Question: 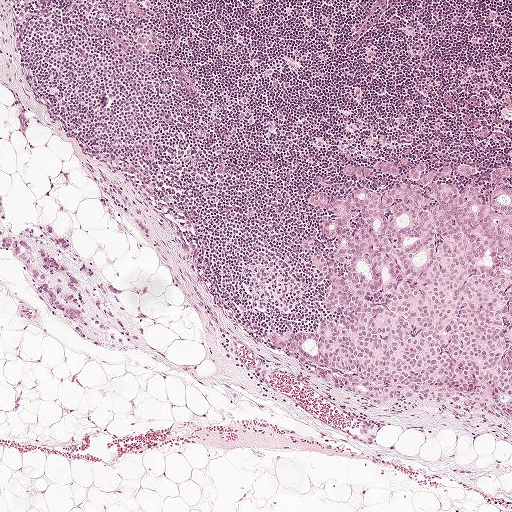
H&E-stained section of a sentinel lymph node (breast cancer), from a whole-slide image, viewed at about 5×: the field is about 1 mm across.
Estimate the proportion of this field that is metastatic tumour.

Choices:
 (A) about 25% to 45%
 (B) about 5% or less
 (C) none: no tumour is outlined
 (D) about 10% to 20%
 (E) about 50% or more

Answer: (D) about 10% to 20%
About 20% of the field is tumour.
Tumour region outline (a closed clockwise path, crop pixels): (382, 156), (483, 171), (511, 164), (511, 423), (457, 413), (441, 400), (362, 404), (271, 340), (323, 330), (324, 276), (304, 247), (307, 239), (330, 244), (321, 210), (308, 202), (344, 195), (343, 166).